Question: 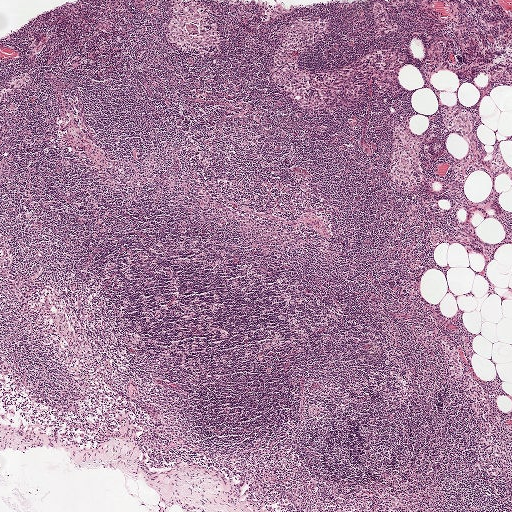
H&E-stained section of a sentinel lymph node (breast cancer), from a whole-slide image, viewed at about 2.5×: the field is about 2.0 mm across.
Roughly what share of this field is metastatic tumour?

Choices:
 (A) none: no tumour is outlined
 (B) about 50% or more
 (C) about 5% or less
 (D) about 10% to 20%
 (E) about 25% to 45%

Answer: (A) none: no tumour is outlined
No metastatic tumour is outlined in this field.